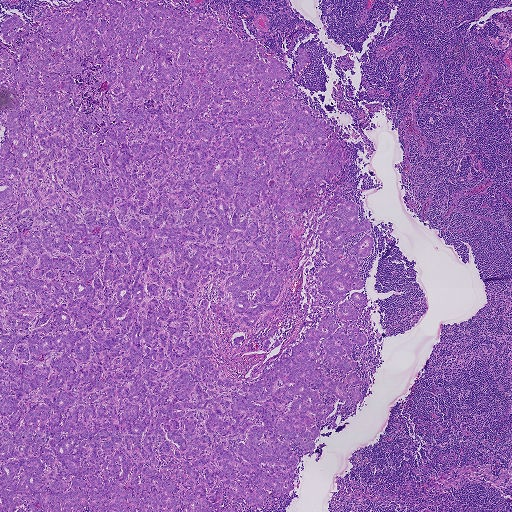
A 1.9-mm field of an H&E-stained sentinel lymph node from a breast-cancer patient (whole-slide image), shown at about 2.5×.
The outlined metastatic tumour's edge, as a closed clockwise path of 24 points: (82, 0), (235, 11), (240, 39), (288, 60), (291, 79), (306, 50), (300, 99), (340, 124), (354, 159), (338, 199), (371, 227), (344, 248), (373, 241), (357, 270), (366, 340), (351, 352), (364, 399), (336, 400), (309, 456), (292, 443), (298, 478), (259, 510), (0, 511), (0, 25).
About 65% of this field is tumour.